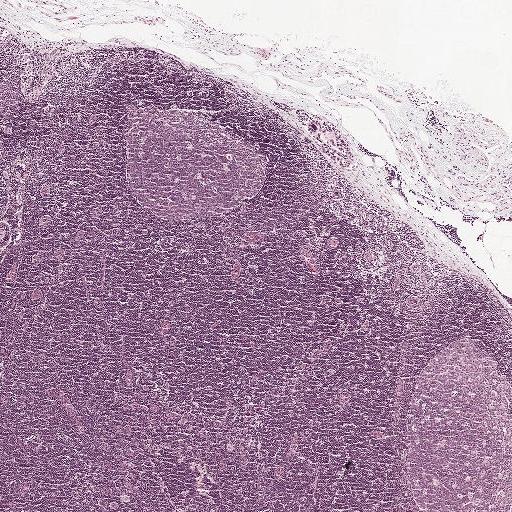
H&E-stained section of a sentinel lymph node (breast cancer), from a whole-slide image, viewed at about 2.5×: the field is about 2.0 mm across.
Metastatic tumour outline, simplified to 12 points and listed clockwise in crop pixels (x, y): (311, 119), (331, 125), (350, 144), (354, 159), (353, 167), (349, 169), (338, 167), (331, 161), (324, 154), (319, 143), (314, 139), (307, 126).
Under 5% of the image area is annotated as tumour.